Image:
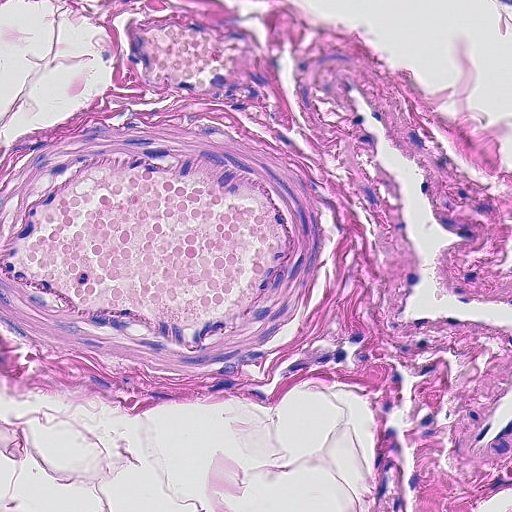
This is a crop of a whole-slide image: an H&E-stained breast-cancer sentinel lymph node section at roughly 20× magnification (the crop spans about 0.23 mm).
Question:
Is any metastatic breast cancer visible in this crop?
Answer:
No, this field holds no outlined metastasis.